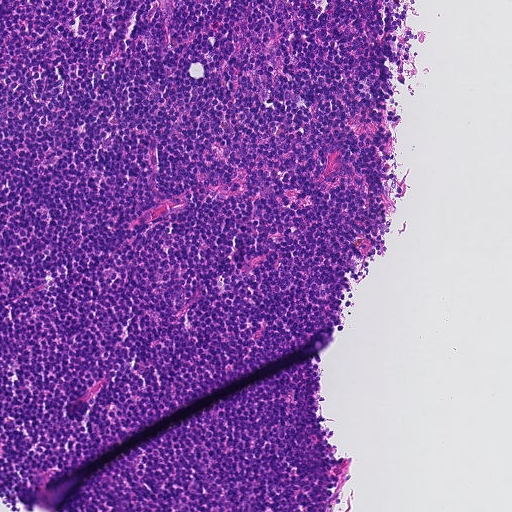
Lymph node section stained with H&E, from a whole-slide image of a breast-cancer sentinel node. Magnification about 10×, about 0.46 mm across the frame.